Question: 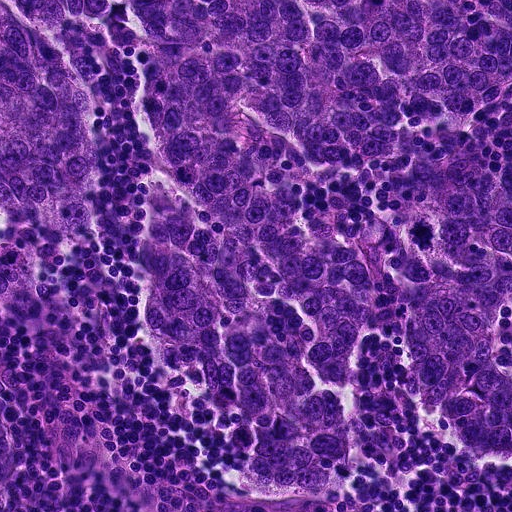
Lymph node section stained with H&E, from a whole-slide image of a breast-cancer sentinel node. Magnification about 20×, about 0.23 mm across the frame.
Roughly what share of this field is metastatic tumour?

Choices:
 (A) about 25% to 45%
 (B) about 10% to 20%
 (C) about 50% or more
 (D) about 5% or less
 (E) none: no tumour is outlined

Answer: (C) about 50% or more
About 65% of the field is tumour.
Tumour region outline (a closed clockwise path, crop pixels): (0, 0), (511, 0), (511, 93), (468, 138), (511, 166), (494, 340), (511, 460), (463, 442), (422, 394), (404, 302), (361, 342), (342, 469), (314, 489), (252, 480), (238, 417), (151, 330), (152, 138), (126, 12), (64, 21), (96, 133), (86, 228), (0, 300).